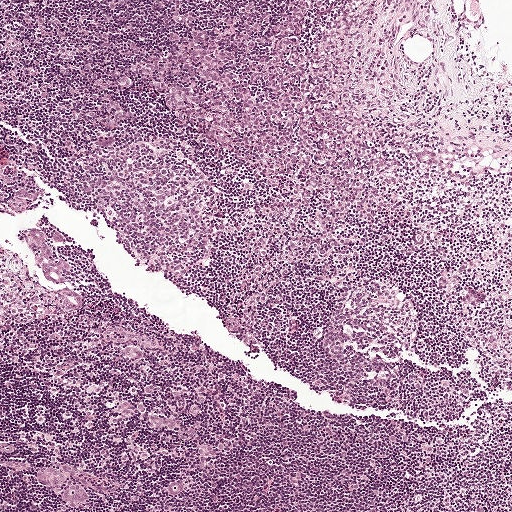
This is a crop of a whole-slide image: an H&E-stained breast-cancer sentinel lymph node section at roughly 5× magnification (the crop spans about 1 mm).
Metastatic tumour outline, simplified to 21 points and listed clockwise in crop pixels (x, y): (308, 0), (374, 0), (339, 57), (336, 88), (347, 101), (429, 143), (442, 158), (438, 170), (422, 168), (356, 199), (338, 196), (313, 175), (241, 164), (185, 123), (166, 119), (150, 101), (142, 56), (177, 26), (210, 23), (254, 4), (287, 10).
Tumour covers about 15% of the frame.